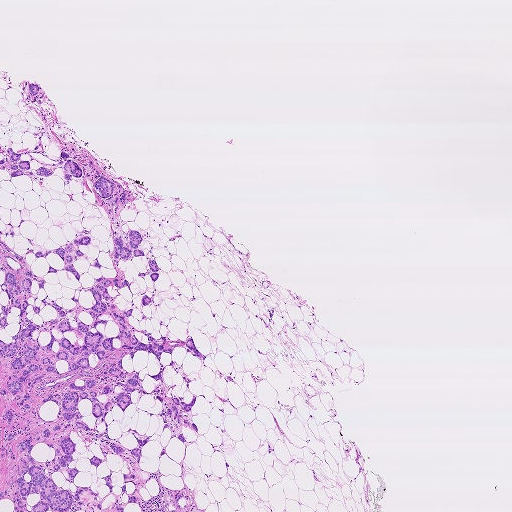
This is a crop of a whole-slide image: an H&E-stained breast-cancer sentinel lymph node section at roughly 2.5× magnification (the crop spans about 1.9 mm).
Outlines of four tumour regions, largest first (closed clockwise paths, crop pixels): region 1: (87, 233), (80, 249), (109, 278), (114, 237), (142, 233), (160, 272), (154, 282), (137, 276), (143, 257), (120, 259), (132, 308), (152, 300), (127, 319), (152, 337), (192, 336), (206, 356), (172, 356), (199, 373), (188, 387), (198, 433), (183, 426), (185, 442), (171, 438), (160, 457), (152, 394), (133, 390), (105, 422), (80, 400), (90, 432), (33, 387), (25, 410), (9, 393), (7, 442), (2, 397), (13, 357), (0, 358), (0, 235), (29, 270), (34, 252); region 2: (61, 423), (56, 438), (70, 438), (81, 453), (86, 444), (101, 459), (111, 443), (137, 445), (135, 436), (122, 431), (130, 428), (150, 437), (138, 464), (128, 454), (106, 454), (112, 484), (120, 486), (123, 475), (134, 474), (137, 490), (131, 496), (136, 504), (128, 501), (127, 492), (120, 495), (124, 511), (0, 511), (0, 490), (12, 496), (15, 491), (21, 456), (16, 444), (25, 438), (33, 445), (46, 442), (53, 436), (44, 438), (44, 428); region 3: (39, 143), (55, 158), (62, 157), (63, 149), (94, 182), (99, 176), (114, 180), (126, 191), (126, 199), (123, 206), (116, 208), (82, 185), (82, 177), (72, 176), (69, 184), (53, 174), (37, 175), (32, 169), (11, 177), (2, 169), (0, 152), (12, 148), (18, 153), (25, 151); region 4: (26, 80), (40, 85), (45, 91), (45, 98), (42, 105), (28, 101), (26, 93), (21, 88).
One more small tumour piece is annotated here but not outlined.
About 15% of this field is tumour.